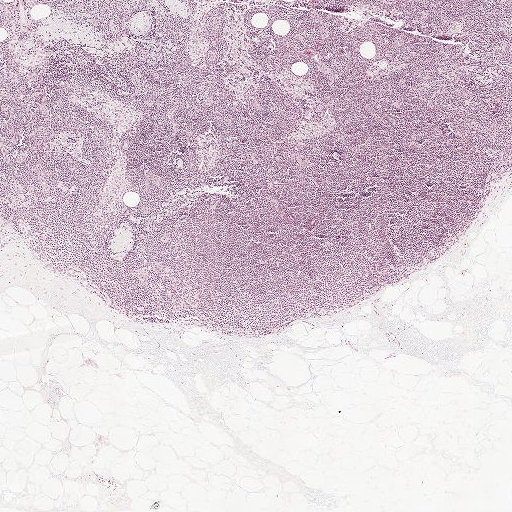
This is a crop of a whole-slide image: an H&E-stained breast-cancer sentinel lymph node section at roughly 2.5× magnification (the crop spans about 2.0 mm).
Question: Is any metastatic breast cancer visible in this crop?
Answer: No: no metastatic tumour is outlined anywhere in this field.